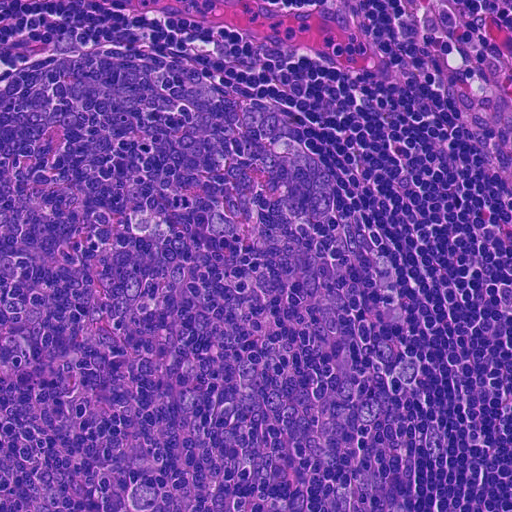
This is a crop of a whole-slide image: an H&E-stained breast-cancer sentinel lymph node section at roughly 20× magnification (the crop spans about 0.23 mm).